Image:
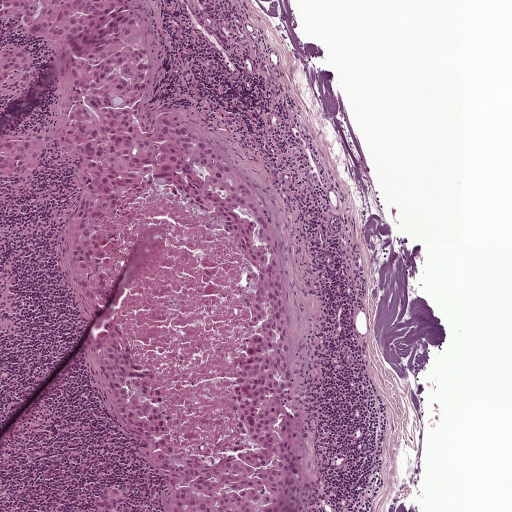
H&E-stained section of a sentinel lymph node (breast cancer), from a whole-slide image, viewed at about 5×: the field is about 1 mm across.
Question:
Outline the metastatic carcinoma in this image, as closed paths of (x, y) pixel coordinates.
Answer:
Metastatic tumour outline, simplified to 24 points and listed clockwise in crop pixels (x, y): (0, 0), (138, 0), (156, 76), (136, 118), (145, 133), (193, 113), (256, 176), (292, 328), (295, 511), (168, 511), (91, 383), (62, 253), (68, 153), (52, 144), (26, 178), (0, 179), (0, 137), (48, 120), (66, 71), (47, 44), (0, 88), (0, 47), (34, 39), (4, 25).
Tumour covers about 35% of the frame.